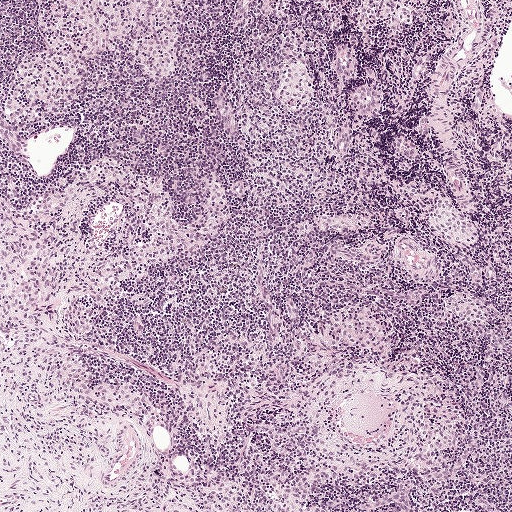
H&E-stained section of a sentinel lymph node (breast cancer), from a whole-slide image, viewed at about 5×: the field is about 1 mm across.
Question: Is there metastatic carcinoma in this field?
Answer: No: no metastatic tumour is outlined anywhere in this field.